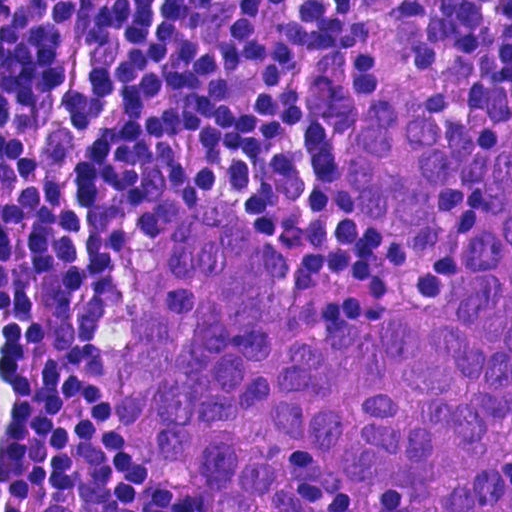
This is a crop of a whole-slide image: an H&E-stained breast-cancer sentinel lymph node section at roughly 40× magnification (the crop spans about 0.12 mm).
Question: Which parts of this field are metastatic tumour? Answer with the outline of each region, in pixels.
Answer: Metastatic tumour outline, simplified to 21 points and listed clockwise in crop pixels (x, y): (381, 78), (430, 115), (488, 133), (511, 116), (511, 511), (243, 511), (221, 494), (125, 463), (104, 404), (111, 340), (161, 226), (196, 176), (247, 209), (286, 259), (304, 318), (427, 309), (461, 259), (476, 194), (433, 238), (369, 230), (326, 186).
Tumour covers about 45% of the frame.